Lymph node section stained with H&E, from a whole-slide image of a breast-cancer sentinel node. Magnification about 2.5×, about 2.0 mm across the frame.
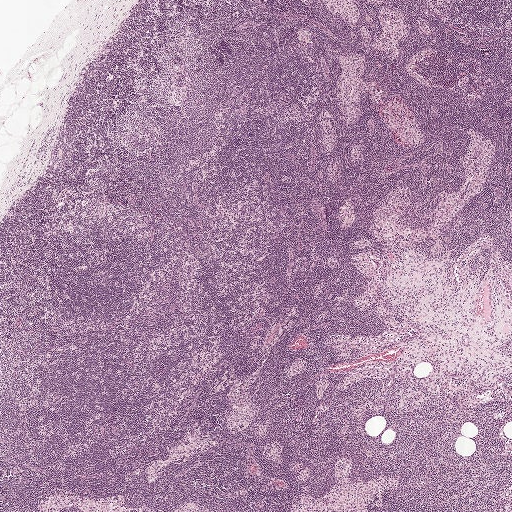
Question: Is there metastatic carcinoma in this field?
Answer: No: no metastatic tumour is outlined anywhere in this field.